Image:
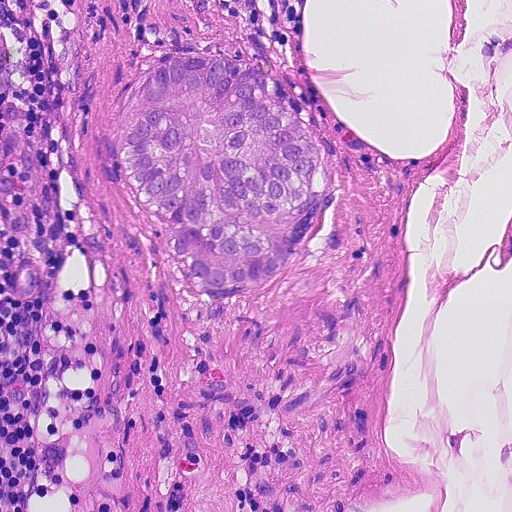
Lymph node section stained with H&E, from a whole-slide image of a breast-cancer sentinel node. Magnification about 20×, about 0.23 mm across the frame.
Question:
Outline the metastatic carcinoma in this image, as closed paths of (x, y) pixel coordinates.
Answer:
Tumour region outline (a closed clockwise path, crop pixels): (172, 56), (224, 58), (270, 77), (327, 167), (326, 219), (300, 263), (256, 294), (206, 292), (128, 186), (118, 156), (148, 71).
About 15% of this field is tumour.